Lymph node section stained with H&E, from a whole-slide image of a breast-cancer sentinel node. Magnification about 2.5×, about 2.0 mm across the frame.
Image:
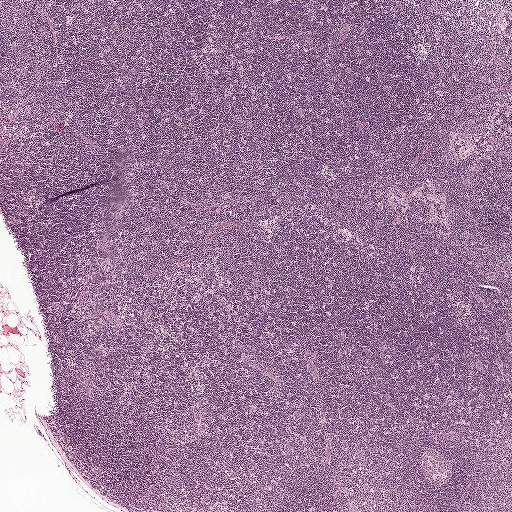
Question:
Is there metastatic carcinoma in this field?
Answer:
No: no metastatic tumour is outlined anywhere in this field.